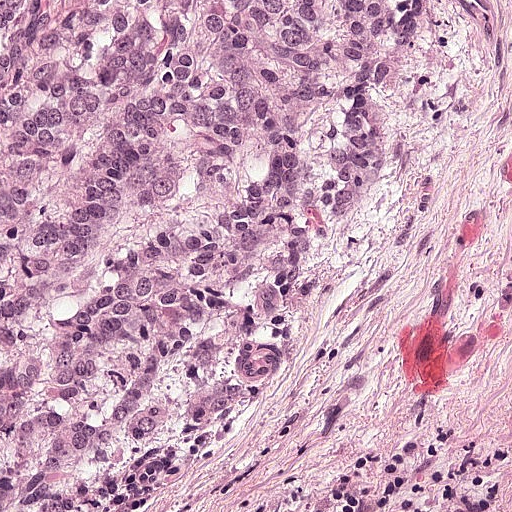
This is a crop of a whole-slide image: an H&E-stained breast-cancer sentinel lymph node section at roughly 20× magnification (the crop spans about 0.25 mm).
Metastatic tumour outline, simplified to 10 points and listed clockwise in crop pixels (x, y): (0, 0), (393, 0), (377, 88), (357, 108), (316, 220), (286, 250), (276, 301), (143, 434), (92, 444), (0, 489).
Tumour covers about 50% of the frame.